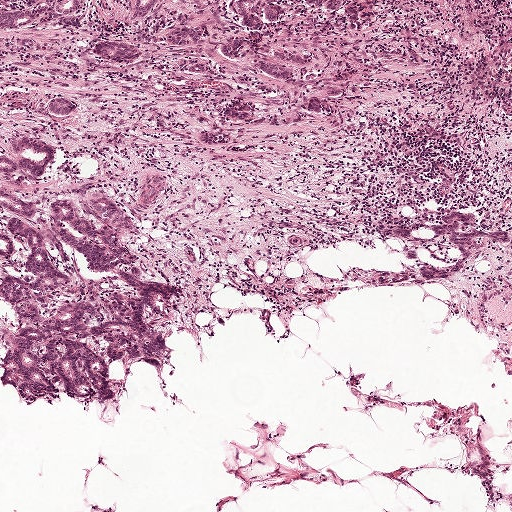
This is a crop of a whole-slide image: an H&E-stained breast-cancer sentinel lymph node section at roughly 5× magnification (the crop spans about 1 mm).
Outlines of the eight largest metastatic tumour regions, each a closed clockwise path in crop pixels (x, y), largest first: region 1: (91, 192), (136, 220), (125, 246), (149, 280), (186, 291), (165, 306), (171, 324), (151, 321), (168, 359), (121, 364), (106, 338), (76, 339), (105, 359), (113, 401), (62, 394), (31, 405), (0, 384), (17, 327), (0, 286), (26, 274), (0, 256), (0, 231), (16, 218), (0, 209), (6, 196), (40, 207), (38, 224), (23, 221), (73, 279), (45, 318), (92, 304), (115, 324), (110, 296), (138, 299), (120, 275), (92, 274), (52, 225), (50, 206), (66, 201), (102, 232); region 2: (457, 207), (474, 211), (480, 228), (504, 229), (511, 242), (477, 238), (455, 274), (445, 280), (426, 280), (407, 257), (402, 241), (385, 236), (382, 230), (400, 225), (423, 238), (433, 235), (432, 221), (443, 217), (446, 210); region 3: (253, 0), (287, 0), (289, 3), (284, 11), (284, 22), (264, 46), (259, 64), (272, 66), (279, 54), (284, 52), (300, 57), (313, 70), (312, 72), (296, 73), (302, 83), (299, 92), (274, 83), (226, 56), (232, 40), (242, 27), (238, 7); region 4: (0, 0), (84, 0), (83, 8), (75, 20), (67, 25), (56, 29), (38, 30), (12, 38), (0, 36); region 5: (23, 132), (32, 135), (48, 136), (55, 141), (56, 156), (50, 162), (41, 180), (35, 182), (38, 180), (26, 180), (15, 174), (0, 176), (0, 142), (3, 137), (9, 133); region 6: (109, 38), (133, 42), (142, 46), (145, 51), (143, 64), (135, 68), (125, 68), (95, 55), (93, 52), (93, 44), (100, 39); region 7: (246, 100), (256, 103), (258, 110), (257, 121), (244, 127), (220, 120), (218, 117), (219, 109), (232, 101); region 8: (182, 26), (184, 29), (192, 26), (204, 28), (205, 42), (203, 46), (194, 47), (163, 47), (162, 43), (165, 34).
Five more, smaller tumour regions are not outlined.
The annotated tumour makes up about 15% of the crop.